Image:
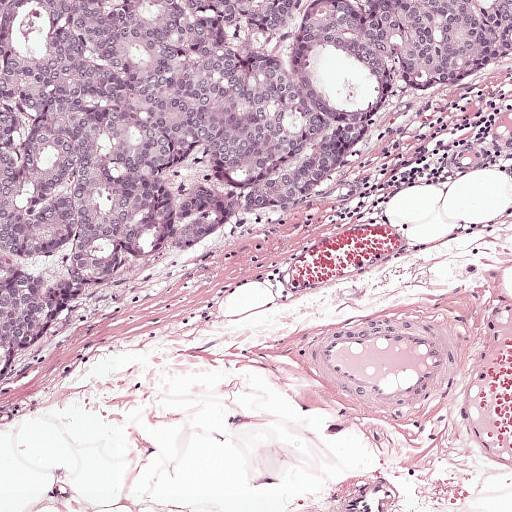
A 0.5-mm field of an H&E-stained sentinel lymph node from a breast-cancer patient (whole-slide image), shown at about 10×.
Question:
Show where the tumour is in this image.
Answer:
One metastatic tumour region; its boundary, reduced to 8 corners and listed clockwise: (0, 0), (511, 0), (511, 62), (434, 96), (315, 193), (99, 292), (29, 344), (5, 382).
Tumour covers about 40% of the frame.